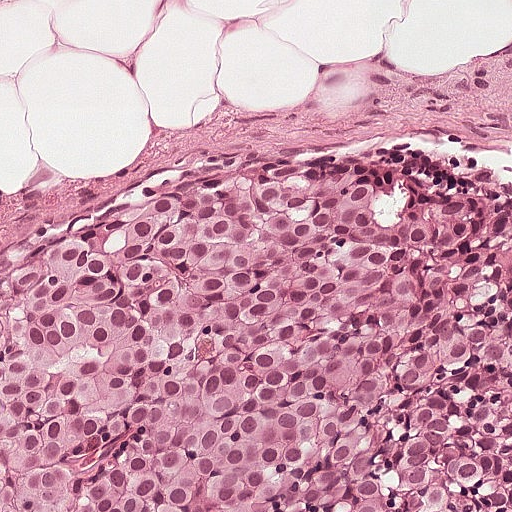
Lymph node section stained with H&E, from a whole-slide image of a breast-cancer sentinel node. Magnification about 20×, about 0.25 mm across the frame.
Question: Where is the metastatic tumour in this field? Give each region's outline as (x, y) pixel points.
Answer: Metastatic tumour outline, simplified to 7 points and listed clockwise in crop pixels (x, y): (298, 142), (403, 146), (511, 183), (511, 511), (0, 511), (0, 240), (124, 164).
The annotated tumour makes up about 70% of the crop.